Lymph node section stained with H&E, from a whole-slide image of a breast-cancer sentinel node. Magnification about 5×, about 1 mm across the frame.
Image:
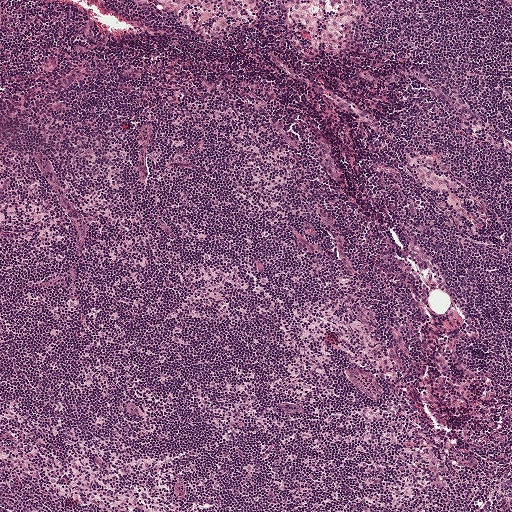
Question:
Does this lymph node field contain metastatic tumour?
Answer:
No, this field holds no outlined metastasis.